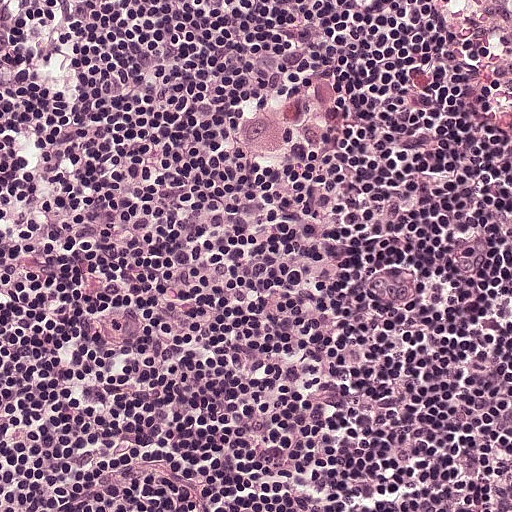
H&E-stained section of a sentinel lymph node (breast cancer), from a whole-slide image, viewed at about 20×: the field is about 0.25 mm across.
Question: Is any metastatic breast cancer visible in this crop?
Answer: No, this field holds no outlined metastasis.